Image:
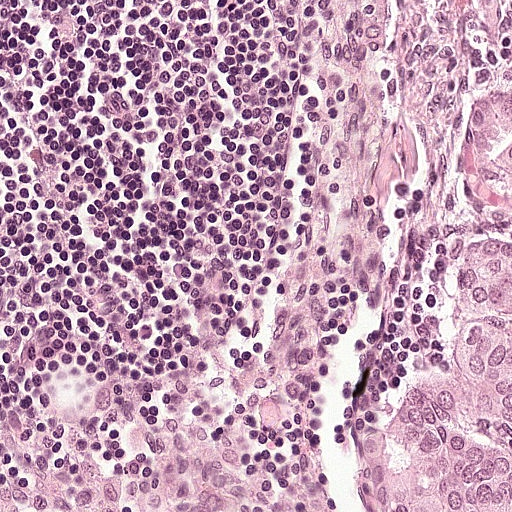
This is a crop of a whole-slide image: an H&E-stained breast-cancer sentinel lymph node section at roughly 20× magnification (the crop spans about 0.25 mm).
Question:
Where is the metastatic tumour in this field?
Answer:
Metastatic tumour outline, simplified to 12 points and listed clockwise in crop pixels (x, y): (511, 52), (511, 511), (372, 511), (361, 486), (366, 466), (393, 444), (412, 387), (450, 348), (471, 248), (461, 203), (466, 132), (479, 95).
About 10% of the image area is annotated as tumour.